This is a crop of a whole-slide image: an H&E-stained breast-cancer sentinel lymph node section at roughly 2.5× magnification (the crop spans about 2.0 mm).
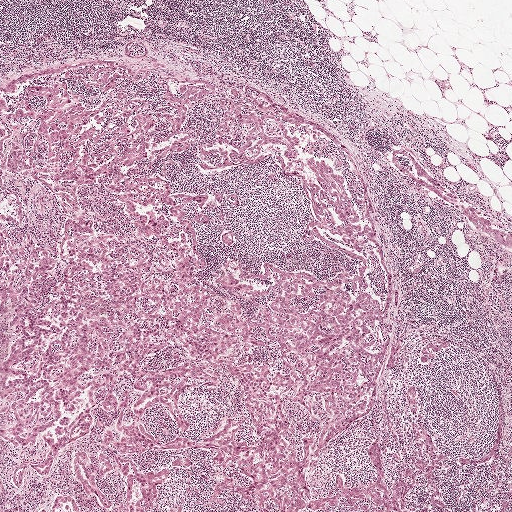
Metastatic tumour is annotated in this field.
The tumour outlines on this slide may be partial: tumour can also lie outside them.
Metastatic tumour outline, simplified to 39 points and listed clockwise in crop pixels (x, y): (238, 258), (256, 270), (265, 258), (329, 279), (343, 265), (360, 273), (363, 260), (378, 304), (391, 274), (395, 338), (370, 409), (334, 431), (305, 468), (316, 426), (295, 403), (283, 404), (299, 469), (312, 496), (332, 493), (336, 506), (251, 511), (233, 493), (220, 508), (210, 503), (225, 478), (246, 487), (247, 477), (214, 464), (209, 450), (160, 444), (229, 417), (240, 423), (238, 441), (259, 442), (222, 360), (284, 364), (249, 312), (217, 287), (219, 262).
The annotated tumour makes up about 10% of the crop.